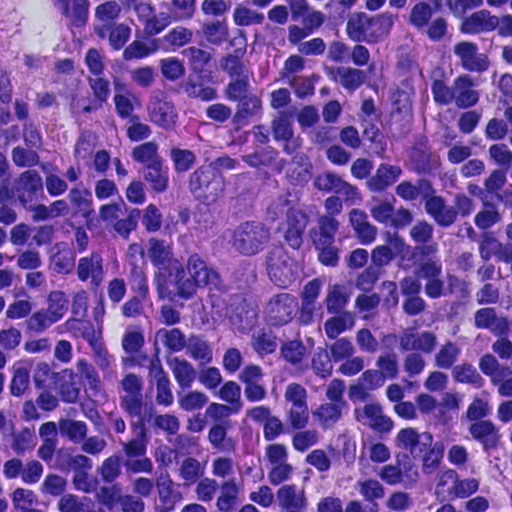
H&E-stained section of a sentinel lymph node (breast cancer), from a whole-slide image, viewed at about 40×: the field is about 0.12 mm across.
The outlined metastatic tumour's edge, as a closed clockwise path of 15 points: (280, 153), (320, 165), (289, 194), (284, 236), (307, 273), (306, 316), (269, 341), (226, 340), (198, 307), (219, 267), (185, 238), (175, 197), (166, 188), (196, 157), (238, 164).
The annotated tumour makes up about 5% of the crop.